This is a crop of a whole-slide image: an H&E-stained breast-cancer sentinel lymph node section at roughly 5× magnification (the crop spans about 1 mm).
Question: 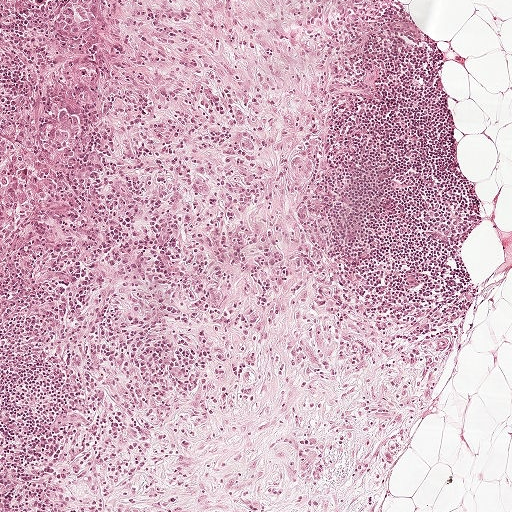
Estimate the proportion of this field that is metastatic tumour.

Choices:
 (A) about 10% to 20%
 (B) about 5% or less
 (C) about 50% or more
 (D) none: no tumour is outlined
 (E) about 25% to 45%

Answer: (A) about 10% to 20%
About 10% of the field is tumour.
Tumour region outline (a closed clockwise path, crop pixels): (0, 0), (120, 0), (121, 72), (108, 132), (54, 204), (11, 223), (2, 236).